Question: 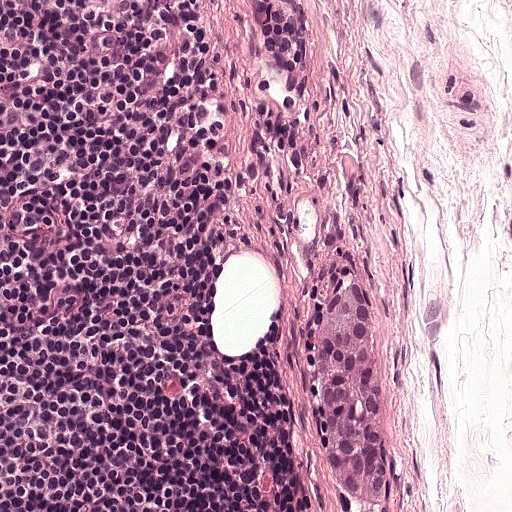
H&E-stained section of a sentinel lymph node (breast cancer), from a whole-slide image, viewed at about 20×: the field is about 0.25 mm across.
What fraction of the image area is metastatic tumour?

Choices:
 (A) about 25% to 45%
 (B) about 10% to 20%
 (C) about 50% or more
 (D) about 5% or less
 (E) none: no tumour is outlined

Answer: (D) about 5% or less
About 5% of the field is tumour.
The outlined metastatic tumour's edge, as a closed clockwise path of 14 points: (352, 278), (372, 290), (376, 337), (389, 368), (390, 469), (383, 502), (372, 506), (352, 500), (324, 476), (320, 438), (307, 397), (312, 336), (320, 321), (320, 303).